Lymph node section stained with H&E, from a whole-slide image of a breast-cancer sentinel node. Magnification about 20×, about 0.23 mm across the frame.
Question: 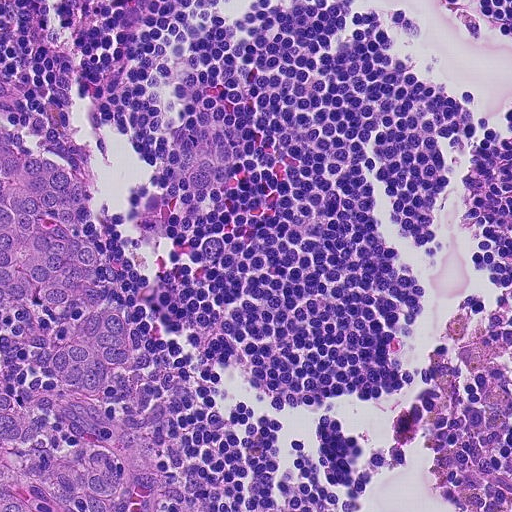
Roughly what share of this field is metastatic tumour?

Choices:
 (A) none: no tumour is outlined
 (B) about 10% to 20%
 (C) about 50% or more
 (D) about 25% to 45%
 (E) about 5% or less

Answer: (B) about 10% to 20%
About 20% of the field is tumour.
The outlined metastatic tumour's edge, as a closed clockwise path of 9 points: (0, 72), (24, 79), (89, 170), (114, 294), (138, 332), (198, 389), (162, 456), (195, 511), (0, 511).